This is a crop of a whole-slide image: an H&E-stained breast-cancer sentinel lymph node section at roughly 5× magnification (the crop spans about 1 mm).
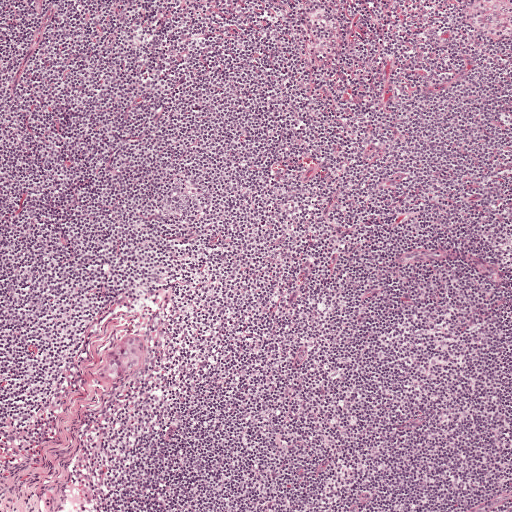
Tumour region outline (a closed clockwise path, crop pixels): (136, 334), (143, 337), (145, 348), (145, 361), (136, 372), (117, 381), (107, 381), (96, 374), (109, 350).
Under 5% of this field is tumour.